Question: 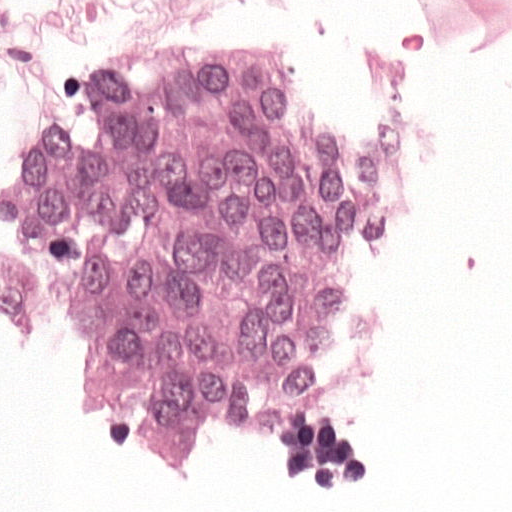
Which magnification is this H&E lymph node field most likely shown at?

Choices:
 (A) about 40×
 (B) about 10×
 (C) about 2.5×
 (D) about 20×
 (E) about 5×

Answer: (A) about 40×
A 0.12-mm field of an H&E-stained sentinel lymph node from a breast-cancer patient (whole-slide image), shown at about 40×.
Metastatic tumour outline, simplified to 11 points and listed clockwise in crop pixels (x, y): (223, 0), (351, 97), (414, 225), (445, 363), (276, 430), (223, 473), (114, 496), (18, 391), (0, 355), (0, 91), (71, 23).
Tumour covers about 60% of the frame.